Image:
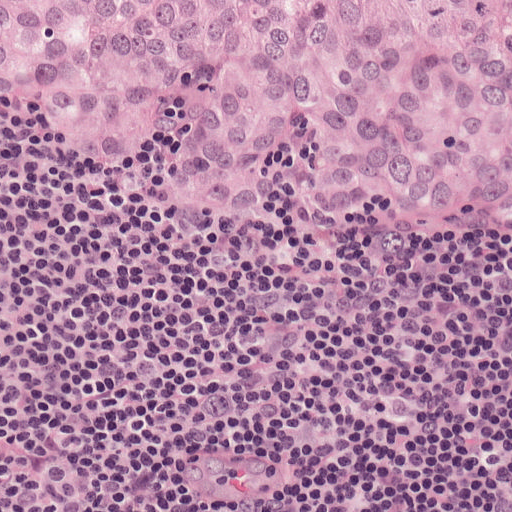
Lymph node section stained with H&E, from a whole-slide image of a breast-cancer sentinel node. Magnification about 20×, about 0.25 mm across the frame.
Question:
Where is the metastatic tumour in this field?
Answer:
One metastatic tumour region; its boundary, reduced to 9 corners and listed clockwise: (0, 0), (511, 0), (511, 241), (398, 260), (242, 238), (100, 171), (54, 168), (31, 120), (0, 118).
The annotated tumour makes up about 45% of the crop.